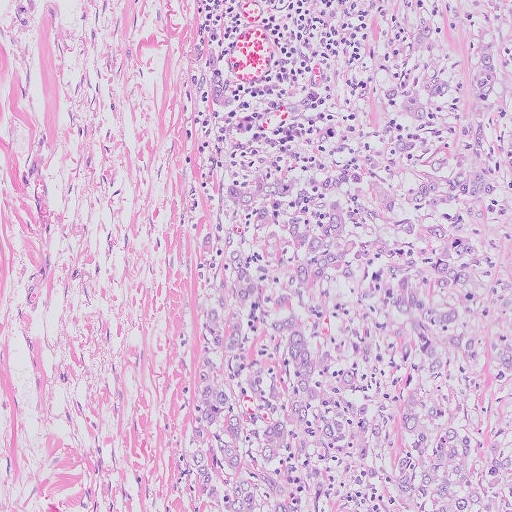
This is a crop of a whole-slide image: an H&E-stained breast-cancer sentinel lymph node section at roughly 10× magnification (the crop spans about 0.51 mm).
One metastatic tumour region; its boundary, reduced to 8 corners and listed clockwise: (320, 0), (511, 0), (511, 511), (192, 511), (179, 378), (198, 247), (230, 113), (285, 77).
Tumour covers about 60% of the frame.